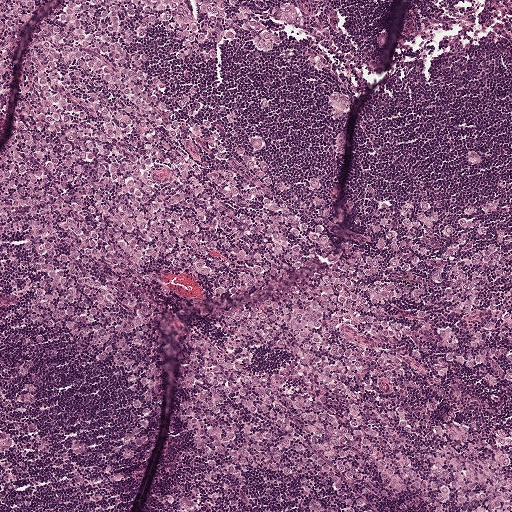
Lymph node section stained with H&E, from a whole-slide image of a breast-cancer sentinel node. Magnification about 5×, about 1 mm across the frame.
Metastatic tumour is annotated in this field.
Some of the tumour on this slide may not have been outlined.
Boundaries of two metastatic tumour regions, simplified and listed clockwise, largest first: region 1: (65, 2), (249, 8), (280, 61), (180, 66), (137, 30), (131, 68), (315, 203), (511, 191), (511, 511), (336, 511), (195, 464), (193, 320), (315, 285), (353, 211), (207, 295), (153, 267), (190, 312), (151, 313), (124, 460), (119, 374), (26, 324), (37, 254), (0, 237), (20, 64); region 2: (0, 0), (46, 0), (29, 26), (17, 36), (13, 45), (10, 60), (9, 114), (0, 130).
The annotated tumour makes up about 60% of the crop.